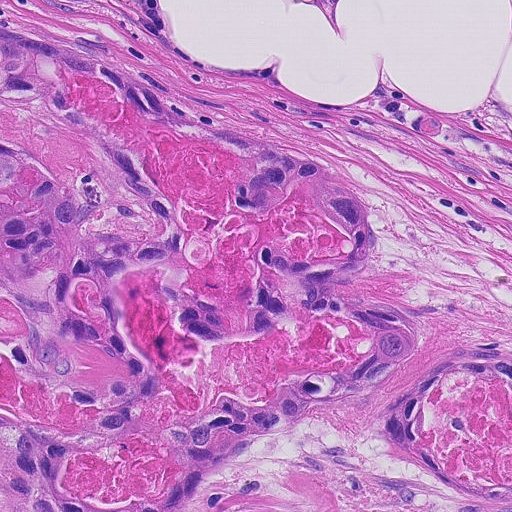
This is a crop of a whole-slide image: an H&E-stained breast-cancer sentinel lymph node section at roughly 20× magnification (the crop spans about 0.23 mm).
The outlined metastatic tumour's edge, as a closed clockwise path of 8 points: (0, 22), (73, 43), (350, 172), (374, 215), (374, 266), (511, 316), (511, 511), (0, 511).
About 70% of the image area is annotated as tumour.